Lymph node section stained with H&E, from a whole-slide image of a breast-cancer sentinel node. Magnification about 2.5×, about 1.9 mm across the frame.
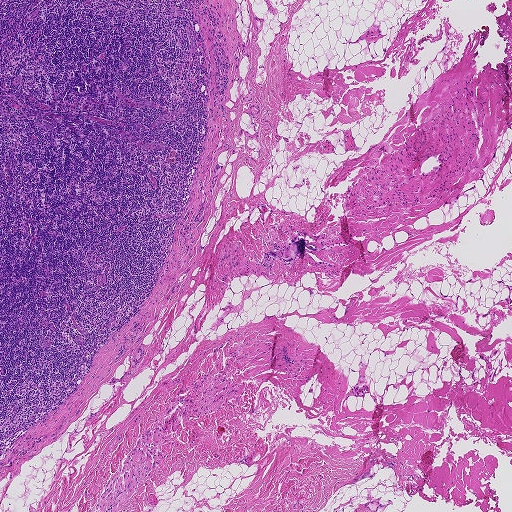
Question: Does this lymph node field contain metastatic tumour?
Answer: No, this field holds no outlined metastasis.